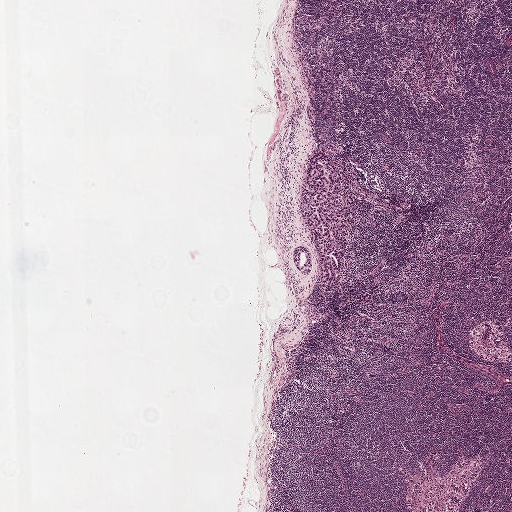
This is a crop of a whole-slide image: an H&E-stained breast-cancer sentinel lymph node section at roughly 2.5× magnification (the crop spans about 2.0 mm).
Boundaries of three metastatic tumour regions, simplified and listed clockwise, largest first: region 1: (324, 133), (330, 142), (344, 148), (338, 160), (344, 175), (378, 193), (378, 199), (386, 199), (393, 209), (376, 213), (370, 224), (368, 215), (375, 207), (353, 199), (362, 220), (360, 236), (348, 245), (352, 261), (335, 294), (322, 282), (320, 252), (304, 224), (298, 203); region 2: (299, 246), (307, 247), (312, 254), (313, 269), (306, 276), (303, 276), (293, 264), (292, 252), (294, 249); region 3: (359, 292), (364, 292), (373, 295), (376, 304), (372, 306), (363, 306), (360, 305), (358, 301), (354, 298), (355, 295).
Region 2 encloses a non-tumour hole of about 15% of its area.
About 5% of the image area is annotated as tumour.